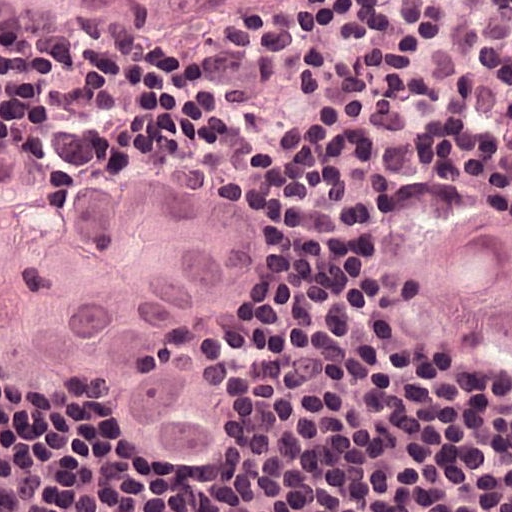
A 0.12-mm field of an H&E-stained sentinel lymph node from a breast-cancer patient (whole-slide image), shown at about 40×.
Metastatic tumour is annotated in this field.
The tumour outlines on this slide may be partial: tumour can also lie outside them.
Outlines of two tumour regions, largest first (closed clockwise paths, crop pixels): region 1: (199, 163), (260, 194), (280, 226), (273, 301), (220, 338), (227, 451), (192, 474), (143, 464), (77, 403), (0, 378), (0, 184); region 2: (458, 205), (511, 208), (511, 380), (465, 379), (437, 368), (397, 344), (384, 321), (381, 260), (397, 234).
The annotated tumour makes up about 30% of the crop.